Image:
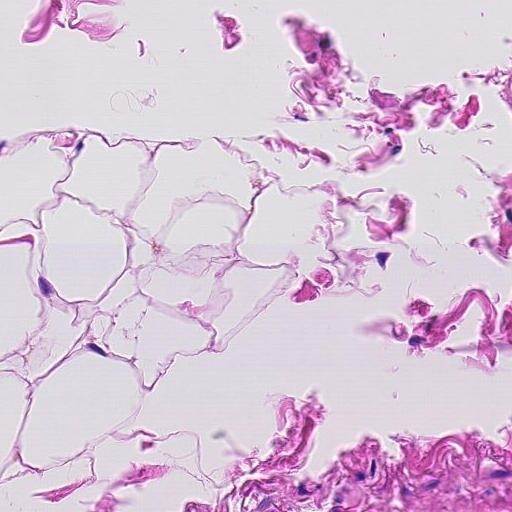
A 0.23-mm field of an H&E-stained sentinel lymph node from a breast-cancer patient (whole-slide image), shown at about 20×.
Question:
Is any metastatic breast cancer visible in this crop?
Answer:
No: no metastatic tumour is outlined anywhere in this field.